Image:
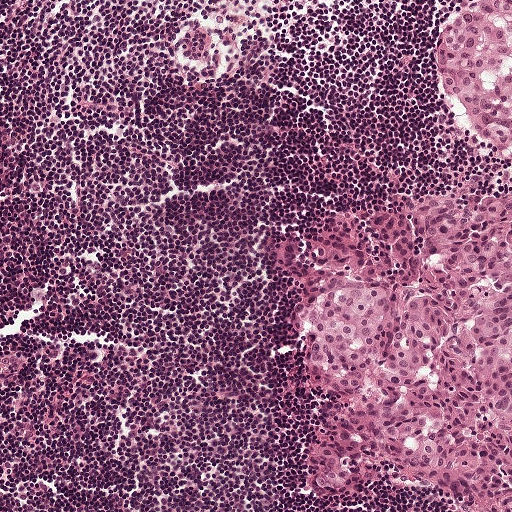
A 0.5-mm field of an H&E-stained sentinel lymph node from a breast-cancer patient (whole-slide image), shown at about 10×.
Question:
Trace the edge of each tumour region in this crop, as (x, y) pixel points.
Answer:
Boundaries of two metastatic tumour regions, simplified and listed clockwise, largest first: region 1: (451, 190), (511, 201), (511, 511), (450, 511), (435, 496), (393, 488), (304, 495), (310, 434), (332, 405), (325, 384), (301, 373), (292, 312), (316, 265), (336, 248), (374, 250), (381, 221); region 2: (477, 0), (500, 0), (511, 5), (511, 152), (485, 149), (452, 112), (439, 85), (434, 45), (447, 18).
About 25% of the image area is annotated as tumour.